Image:
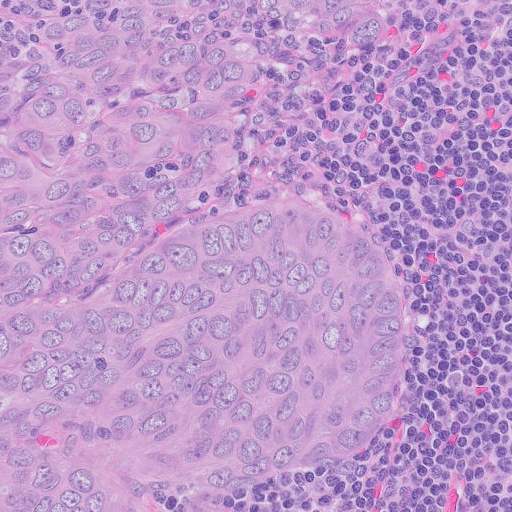
A 0.26-mm field of an H&E-stained sentinel lymph node from a breast-cancer patient (whole-slide image), shown at about 20×.
Question:
Show where the tumour is in this image.
Answer:
One metastatic tumour region; its boundary, reduced to 14 corners and listed clockwise: (0, 0), (387, 0), (385, 31), (350, 56), (306, 44), (276, 76), (252, 161), (332, 194), (403, 256), (433, 338), (430, 382), (374, 446), (229, 511), (0, 511).
About 70% of this field is tumour.